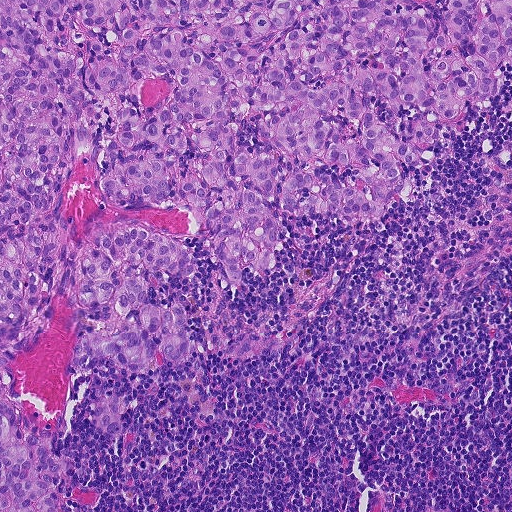
A 0.46-mm field of an H&E-stained sentinel lymph node from a breast-cancer patient (whole-slide image), shown at about 10×.
One metastatic tumour region; its boundary, reduced to 24 corners and listed clockwise: (0, 0), (511, 0), (511, 79), (465, 110), (385, 223), (283, 217), (276, 270), (246, 269), (240, 288), (186, 239), (198, 270), (165, 275), (150, 298), (188, 306), (189, 357), (116, 369), (119, 438), (90, 429), (113, 363), (72, 375), (56, 452), (76, 459), (84, 504), (0, 511).
The annotated tumour makes up about 55% of the crop.